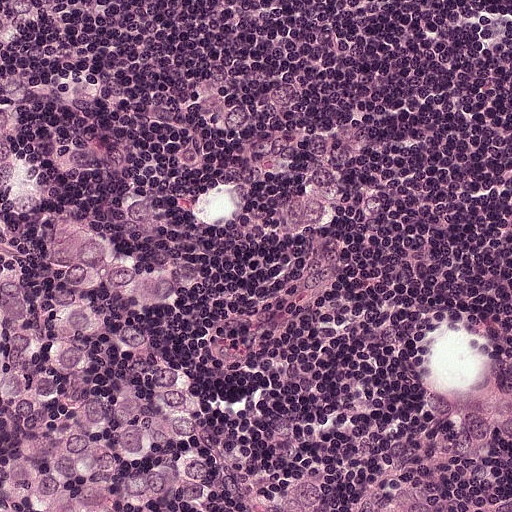
This is a crop of a whole-slide image: an H&E-stained breast-cancer sentinel lymph node section at roughly 20× magnification (the crop spans about 0.25 mm).
This field holds annotated metastatic tumour.
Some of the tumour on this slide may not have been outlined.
The outlined metastatic tumour's edge, as a closed clockwise path of 10 points: (0, 108), (84, 224), (158, 278), (212, 410), (260, 438), (343, 464), (409, 511), (0, 511), (10, 318), (0, 311).
The annotated tumour makes up about 25% of the crop.